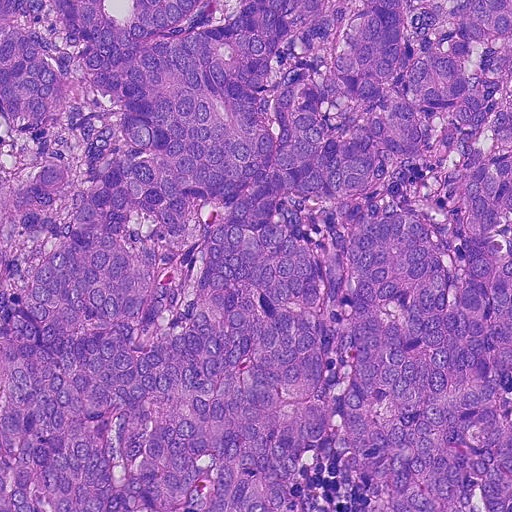
This is a crop of a whole-slide image: an H&E-stained breast-cancer sentinel lymph node section at roughly 20× magnification (the crop spans about 0.23 mm).
Metastatic tumour covers the whole field.
Over 95% of this field is tumour.